Question: 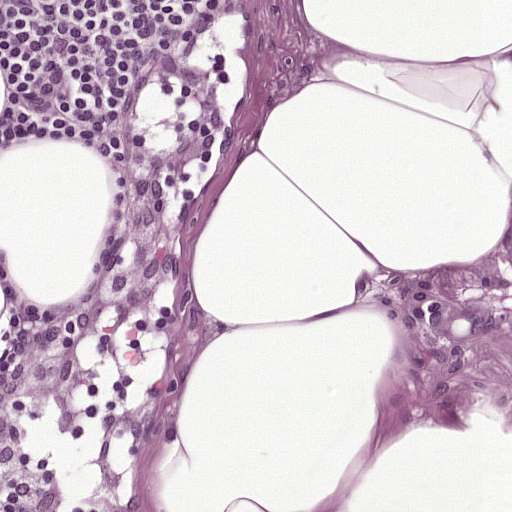
At roughly what magnification is this field shown?

Choices:
 (A) about 20×
 (B) about 40×
 (C) about 10×
 (D) about 5×
 (E) about 2.5×

Answer: (A) about 20×
This is a crop of a whole-slide image: an H&E-stained breast-cancer sentinel lymph node section at roughly 20× magnification (the crop spans about 0.25 mm).